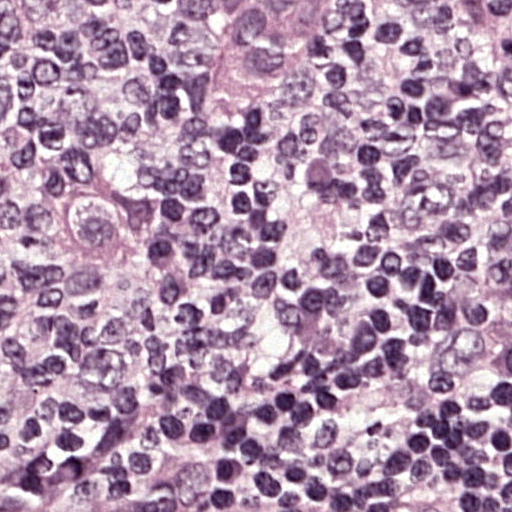
This is a crop of a whole-slide image: an H&E-stained breast-cancer sentinel lymph node section at roughly 40× magnification (the crop spans about 0.12 mm).
Boundaries of two metastatic tumour regions, simplified and listed clockwise, largest first: region 1: (243, 0), (339, 0), (290, 90), (213, 124), (199, 84); region 2: (213, 453), (222, 495), (194, 511), (48, 511), (119, 498), (169, 456).
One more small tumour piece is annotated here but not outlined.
The annotated tumour makes up about 5% of the crop.